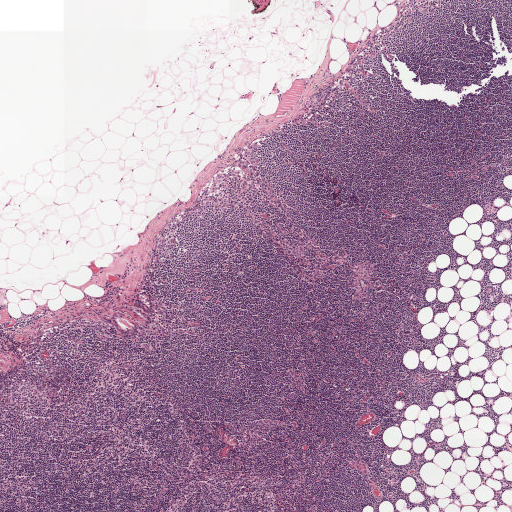
This is a crop of a whole-slide image: an H&E-stained breast-cancer sentinel lymph node section at roughly 2.5× magnification (the crop spans about 2.0 mm).
Metastatic tumour outline, simplified to 12 points and listed clockwise in crop pixels (x, y): (327, 88), (327, 95), (320, 104), (322, 106), (320, 110), (315, 109), (313, 106), (307, 108), (304, 105), (305, 100), (309, 97), (320, 94).
Tumour covers under 5% of the frame.